A 0.93-mm field of an H&E-stained sentinel lymph node from a breast-cancer patient (whole-slide image), shown at about 5×.
Image:
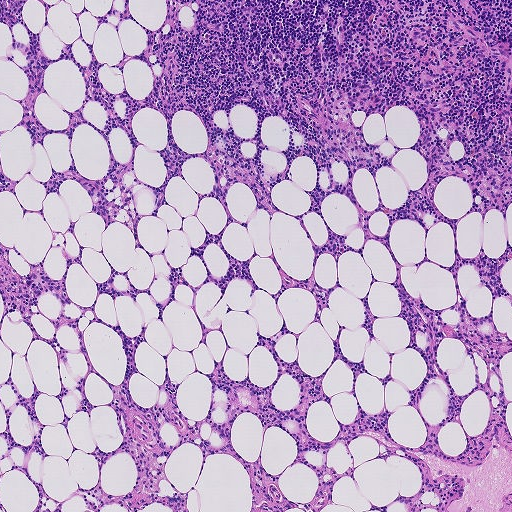
Question:
Is there metastatic carcinoma in this field?
Answer:
No, this field holds no outlined metastasis.